Question: 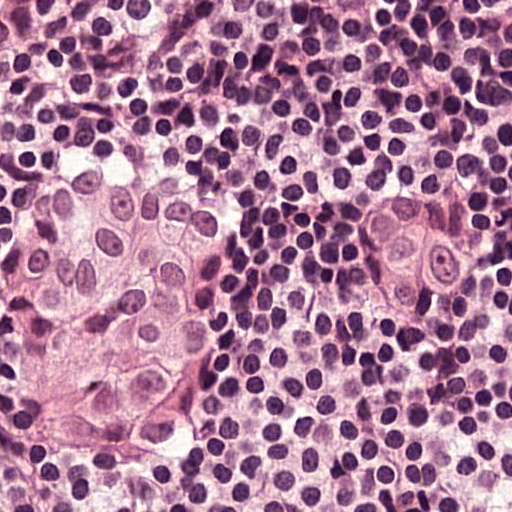
Which magnification is this H&E lymph node field most likely shown at?

Choices:
 (A) about 5×
 (B) about 10×
 (C) about 2.5×
 (D) about 20×
 (E) about 40×

Answer: (E) about 40×
H&E-stained section of a sentinel lymph node (breast cancer), from a whole-slide image, viewed at about 40×: the field is about 0.12 mm across.
Three metastatic tumour regions, each outlined as a closed clockwise path in crop pixels (x, y), largest first: region 1: (53, 151), (169, 151), (248, 193), (252, 264), (237, 356), (211, 443), (182, 481), (48, 474), (0, 443), (6, 214), (19, 177); region 2: (382, 193), (477, 211), (500, 224), (505, 232), (505, 277), (495, 306), (435, 342), (411, 342), (379, 327), (350, 288), (345, 243), (356, 206); region 3: (0, 0), (121, 0), (114, 5), (106, 16), (95, 21), (93, 26), (87, 26), (72, 34), (64, 34), (51, 39), (51, 42), (43, 42), (27, 49), (0, 49).
About 35% of this field is tumour.